This is a crop of a whole-slide image: an H&E-stained breast-cancer sentinel lymph node section at roughly 5× magnification (the crop spans about 0.93 mm).
Question: 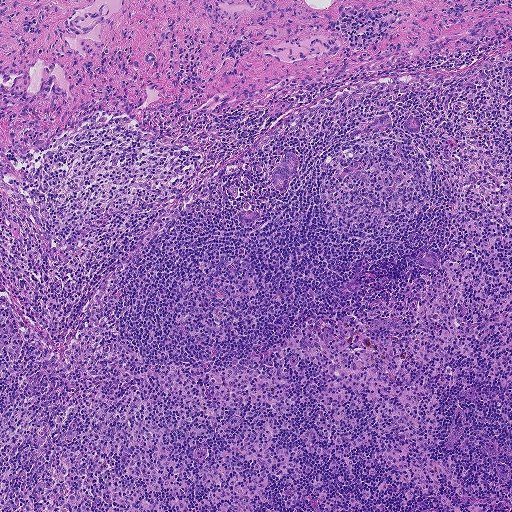
About how much of this crop is taken up by metastatic carcinoma?

Choices:
 (A) about 25% to 45%
 (B) about 5% or less
 (C) about 10% to 20%
 (D) none: no tumour is outlined
 (E) about 50% or more

Answer: (B) about 5% or less
Outlines of five tumour regions, largest first (closed clockwise paths, crop pixels): region 1: (289, 151), (298, 159), (297, 171), (289, 181), (286, 192), (280, 192), (275, 189), (272, 184), (272, 172), (284, 154); region 2: (384, 115), (390, 116), (391, 122), (390, 128), (379, 133), (349, 135), (356, 129), (362, 128); region 3: (241, 210), (249, 210), (260, 212), (260, 218), (249, 225), (243, 225), (239, 222), (238, 215); region 4: (428, 252), (434, 253), (436, 258), (436, 264), (433, 269), (427, 269), (416, 263); region 5: (414, 116), (418, 120), (420, 126), (420, 132), (414, 133), (403, 128), (403, 122), (407, 117).
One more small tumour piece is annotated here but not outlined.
Under 5% of the field is tumour.